Lymph node section stained with H&E, from a whole-slide image of a breast-cancer sentinel node. Magnification about 20×, about 0.23 mm across the frame.
Question: 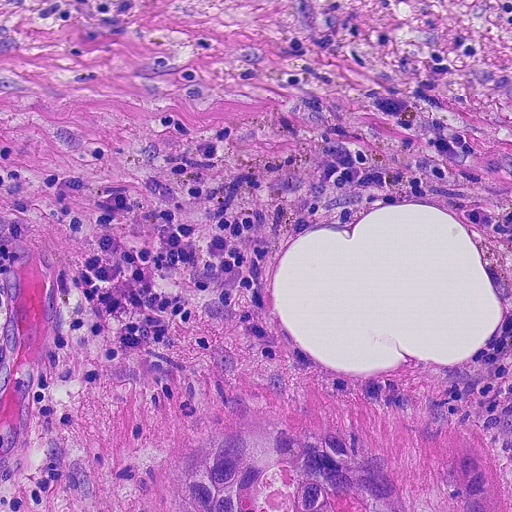
About how much of this crop is taken up by metastatic carcinoma?

Choices:
 (A) about 25% to 45%
 (B) about 50% or more
 (C) about 10% to 20%
 (D) about 5% or less
 (E) none: no tumour is outlined

Answer: (C) about 10% to 20%
About 15% of the field is tumour.
One metastatic tumour region; its boundary, reduced to 8 corners and listed clockwise: (246, 376), (350, 380), (445, 408), (488, 434), (511, 478), (511, 511), (119, 511), (171, 440).